H&E-stained section of a sentinel lymph node (breast cancer), from a whole-slide image, viewed at about 10×: the field is about 0.46 mm across.
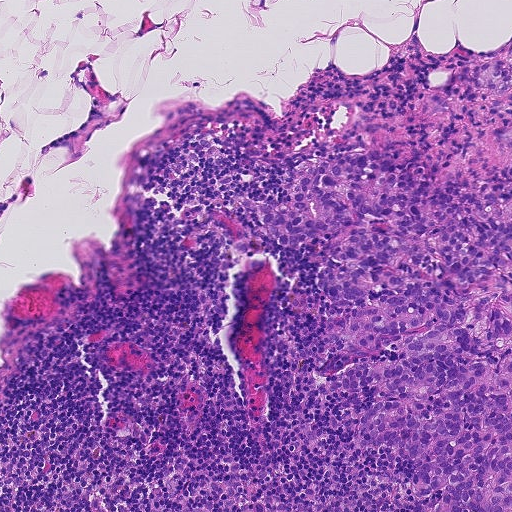
One metastatic tumour region; its boundary, reduced to 20 corners and listed clockwise: (346, 146), (478, 182), (509, 158), (511, 511), (426, 511), (442, 487), (407, 490), (419, 462), (353, 430), (388, 396), (383, 382), (346, 393), (340, 374), (314, 370), (332, 351), (324, 266), (236, 222), (222, 194), (292, 208), (292, 169).
About 25% of the image area is annotated as tumour.